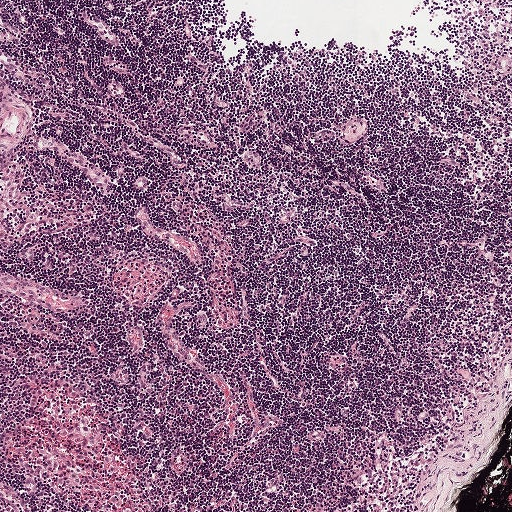
This is a crop of a whole-slide image: an H&E-stained breast-cancer sentinel lymph node section at roughly 5× magnification (the crop spans about 1 mm).